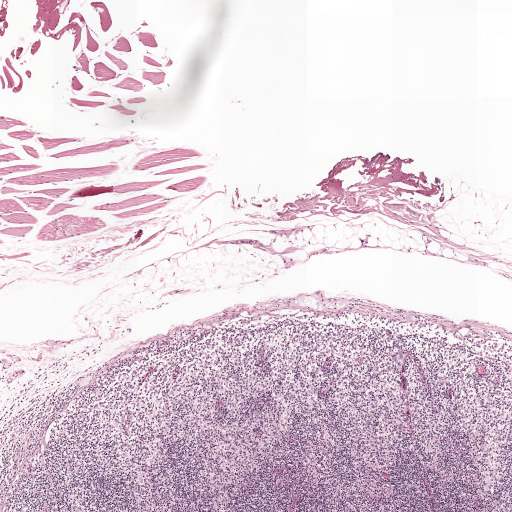
H&E-stained section of a sentinel lymph node (breast cancer), from a whole-slide image, viewed at about 2.5×: the field is about 2.0 mm across.
Four metastatic tumour regions, each outlined as a closed clockwise path in crop pixels (x, y), largest first: region 1: (400, 348), (408, 355), (405, 368), (400, 372), (394, 372), (388, 361), (393, 350); region 2: (398, 421), (408, 424), (409, 430), (407, 442), (402, 445), (395, 442), (390, 430), (392, 423); region 3: (391, 326), (396, 332), (396, 338), (392, 344), (385, 344), (382, 338), (381, 333), (385, 327), (391, 328); region 4: (371, 398), (377, 398), (381, 406), (378, 412), (371, 412), (366, 408), (367, 402).
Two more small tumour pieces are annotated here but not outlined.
Tumour covers under 5% of the frame.